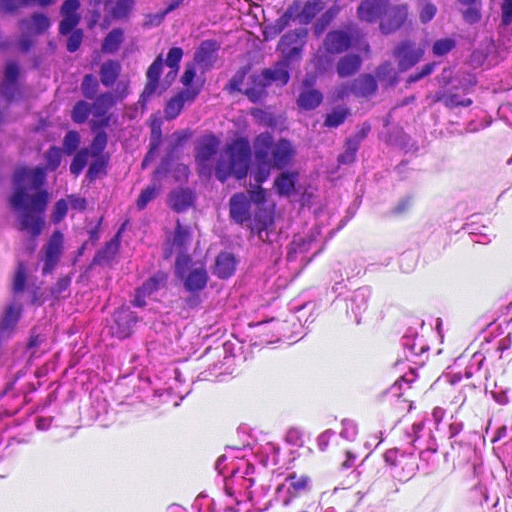
This is a crop of a whole-slide image: an H&E-stained breast-cancer sentinel lymph node section at roughly 40× magnification (the crop spans about 0.12 mm).
Boundaries of two metastatic tumour regions, simplified and listed clockwise, largest first: region 1: (296, 0), (486, 0), (475, 58), (389, 117), (323, 135), (290, 123), (306, 152), (307, 191), (292, 221), (261, 236), (227, 296), (194, 308), (170, 286), (150, 219), (128, 211), (143, 157), (169, 135), (237, 114), (227, 88), (257, 28); region 2: (0, 0), (144, 0), (133, 11), (124, 111), (105, 139), (54, 183), (43, 215), (37, 285), (0, 362).
Tumour covers about 30% of the frame.